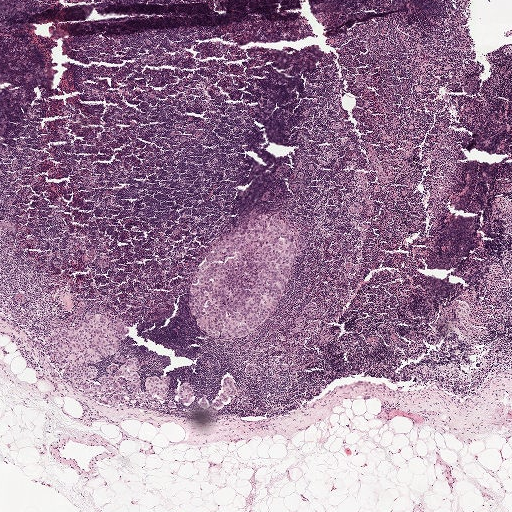
This is a crop of a whole-slide image: an H&E-stained breast-cancer sentinel lymph node section at roughly 2.5× magnification (the crop spans about 2.0 mm).
Five metastatic tumour regions, each outlined as a closed clockwise path in crop pixels (x, y), largest first: region 1: (262, 214), (280, 217), (295, 235), (292, 268), (283, 297), (266, 323), (243, 338), (218, 340), (202, 331), (192, 316), (188, 282), (206, 253); region 2: (106, 311), (122, 319), (129, 329), (119, 348), (126, 361), (118, 362), (114, 354), (88, 363), (99, 373), (94, 383), (108, 374), (107, 366), (115, 364), (119, 369), (135, 357), (141, 389), (149, 391), (148, 376), (165, 375), (168, 388), (166, 396), (154, 394), (154, 402), (138, 402), (128, 395), (131, 390), (125, 377), (114, 382), (124, 381), (127, 394), (85, 393), (63, 375), (53, 357), (54, 345), (45, 339), (58, 327), (76, 326), (89, 312); region 3: (224, 377), (231, 377), (233, 380), (237, 393), (223, 402), (224, 403), (223, 406), (220, 408), (216, 408), (212, 406), (212, 404), (222, 393); region 4: (186, 382), (192, 386), (192, 401), (182, 403), (180, 400), (183, 398), (175, 395), (173, 391), (175, 388), (179, 389), (181, 384); region 5: (0, 295), (2, 300), (3, 304), (9, 312), (9, 313), (6, 313), (3, 313), (2, 311), (0, 311).
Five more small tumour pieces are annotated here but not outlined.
Tumour covers about 5% of the frame.